Lymph node section stained with H&E, from a whole-slide image of a breast-cancer sentinel node. Magnification about 10×, about 0.46 mm across the frame.
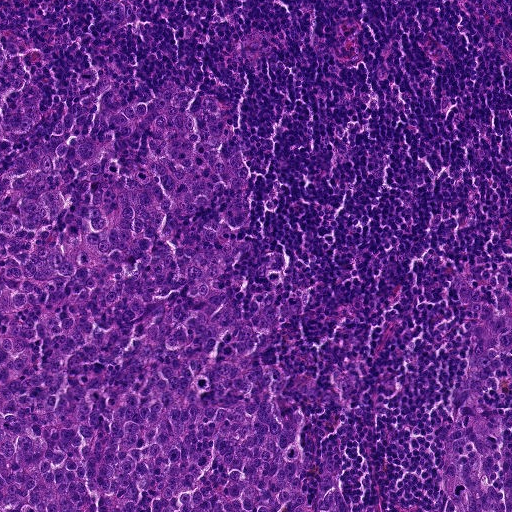
Outlines of three tumour regions, largest first (closed clockwise paths, crop pixels): region 1: (110, 74), (138, 104), (172, 81), (232, 119), (249, 206), (226, 237), (252, 245), (222, 276), (245, 285), (239, 310), (252, 318), (304, 298), (250, 369), (285, 374), (284, 403), (307, 418), (304, 488), (310, 502), (335, 448), (345, 507), (0, 511), (0, 174), (46, 149), (97, 80); region 2: (463, 270), (472, 281), (486, 278), (499, 284), (511, 297), (511, 384), (490, 389), (486, 403), (511, 409), (509, 449), (511, 448), (511, 511), (441, 511), (445, 486), (437, 458), (454, 415), (455, 386), (465, 376), (473, 335), (473, 320), (454, 280); region 3: (38, 80), (45, 92), (45, 106), (41, 120), (32, 132), (5, 142), (0, 147), (0, 102), (25, 82).
About 45% of this field is tumour.